Image:
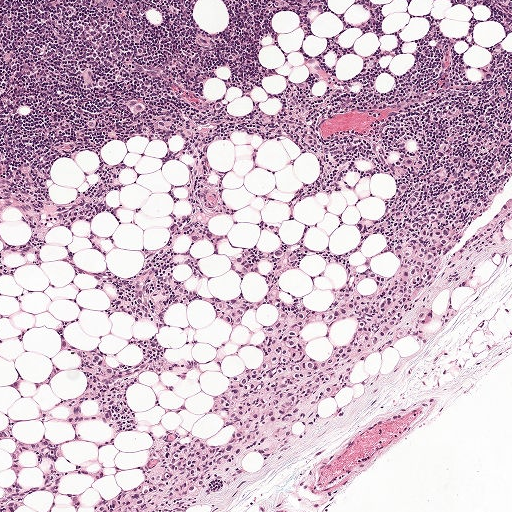
This is a crop of a whole-slide image: an H&E-stained breast-cancer sentinel lymph node section at roughly 5× magnification (the crop spans about 1 mm).
Question:
Trace the edge of each tumour region in this crop, as (x, y) pixel points.
Answer:
Two metastatic tumour regions, each outlined as a closed clockwise path in crop pixels (x, y), largest first: region 1: (511, 125), (492, 193), (347, 381), (265, 466), (173, 511), (90, 511), (158, 440), (70, 409), (81, 365), (58, 338), (123, 363), (194, 358), (136, 376), (122, 406), (222, 441), (211, 394), (259, 358), (275, 307), (232, 327), (195, 301), (148, 321), (131, 274), (187, 212), (235, 209), (210, 222), (229, 235), (216, 251), (182, 240), (208, 276), (184, 279), (259, 298), (262, 274), (227, 261), (276, 248), (260, 217), (353, 246), (400, 156); region 2: (10, 482), (33, 486), (30, 492), (12, 503), (7, 511), (0, 511), (0, 486).
About 20% of this field is tumour.

Image:
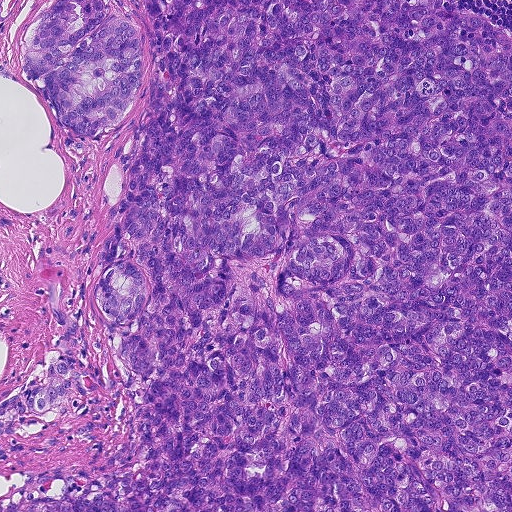
H&E-stained section of a sentinel lymph node (breast cancer), from a whole-slide image, viewed at about 10×: the field is about 0.46 mm across.
Question:
Trace the edge of each tumour region in this crop, as (x, y) pixel points.
Answer:
Outlines of two tumour regions, largest first (closed clockwise paths, crop pixels): region 1: (459, 0), (511, 38), (511, 511), (26, 511), (42, 475), (65, 474), (47, 488), (59, 493), (73, 474), (125, 464), (137, 444), (140, 403), (120, 352), (131, 332), (105, 317), (94, 284), (110, 267), (96, 258), (128, 189), (115, 152), (134, 148), (148, 102), (144, 6); region 2: (59, 0), (109, 0), (114, 12), (135, 27), (141, 38), (143, 64), (134, 102), (114, 136), (81, 137), (60, 123), (38, 90), (28, 82), (21, 58), (23, 44).
About 80% of the image area is annotated as tumour.

Image:
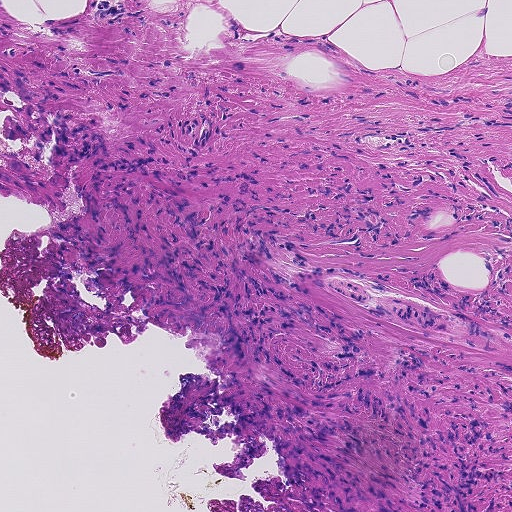
A 0.46-mm field of an H&E-stained sentinel lymph node from a breast-cancer patient (whole-slide image), shown at about 10×.
Question:
Trace the edge of each tumour region in this crop, as (x, y) pixel points.
Answer:
The outlined metastatic tumour's edge, as a closed clockwise path of 24 points: (291, 33), (400, 77), (511, 59), (511, 511), (292, 511), (273, 444), (245, 482), (210, 465), (231, 461), (232, 440), (172, 447), (157, 403), (179, 391), (180, 371), (210, 372), (188, 343), (116, 325), (71, 290), (47, 237), (71, 195), (12, 158), (0, 133), (9, 52), (120, 72).
About 70% of this field is tumour.

Image:
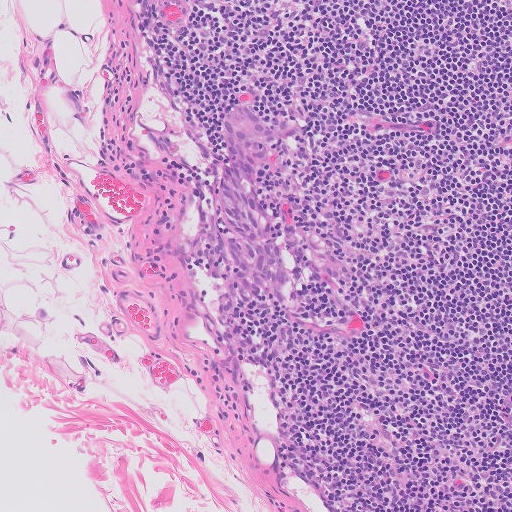
This is a crop of a whole-slide image: an H&E-stained breast-cancer sentinel lymph node section at roughly 10× magnification (the crop spans about 0.51 mm).
Question:
Trace the edge of each tumour region in this crop, as (x, y) pixel points.
Answer:
One metastatic tumour region; its boundary, reduced to 12 corners and listed clockwise: (246, 102), (270, 120), (279, 134), (279, 150), (264, 179), (288, 272), (278, 301), (261, 305), (232, 296), (213, 251), (214, 202), (231, 104).
About 5% of this field is tumour.